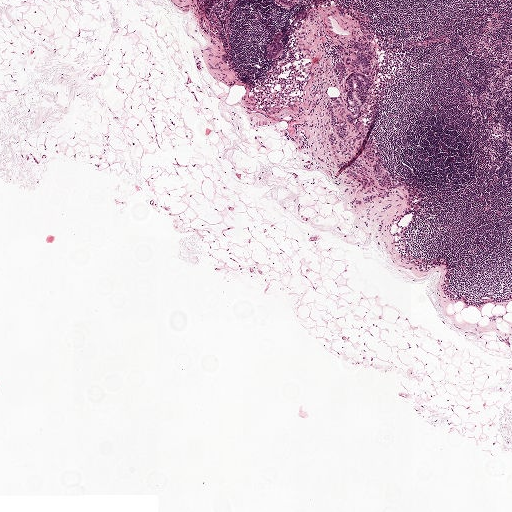
This is a crop of a whole-slide image: an H&E-stained breast-cancer sentinel lymph node section at roughly 2.5× magnification (the crop spans about 2.0 mm).
Question: Show where the tumour is in this image.
Answer: Boundaries of three metastatic tumour regions, simplified and listed clockwise, largest first: region 1: (367, 38), (377, 39), (376, 71), (362, 112), (361, 128), (392, 179), (388, 189), (374, 182), (372, 189), (367, 189), (328, 159), (330, 147), (341, 147), (346, 142), (345, 142), (338, 146), (326, 141), (331, 125), (325, 107), (337, 95), (345, 94), (343, 83), (330, 73), (331, 64); region 2: (279, 31), (281, 31), (284, 45), (284, 53), (281, 58), (276, 60), (272, 60), (269, 55), (265, 53), (266, 42); region 3: (272, 0), (297, 0), (297, 3), (290, 7), (279, 6), (275, 4).
The annotated tumour makes up under 5% of the crop.